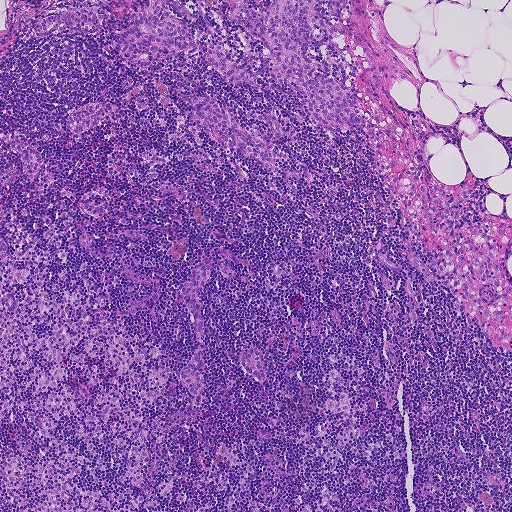
A 0.93-mm field of an H&E-stained sentinel lymph node from a breast-cancer patient (whole-slide image), shown at about 5×.
The eight largest tumour regions' boundaries, simplified and listed clockwise, largest first: region 1: (277, 0), (313, 0), (326, 24), (339, 27), (336, 35), (323, 28), (312, 29), (308, 56), (328, 61), (328, 76), (355, 96), (359, 124), (344, 133), (327, 132), (311, 123), (306, 96), (271, 78), (264, 47), (232, 23), (233, 12), (241, 6), (258, 12), (271, 9); region 2: (214, 95), (219, 104), (233, 109), (234, 118), (241, 129), (248, 131), (250, 125), (256, 126), (266, 136), (272, 136), (268, 124), (252, 118), (251, 115), (263, 117), (269, 114), (275, 117), (282, 135), (270, 143), (281, 145), (279, 150), (288, 155), (273, 162), (280, 176), (270, 179), (265, 168), (254, 159), (236, 149), (230, 154), (224, 154), (204, 129), (197, 132), (196, 124), (190, 124), (188, 118), (195, 96), (199, 100); region 3: (154, 0), (158, 0), (160, 5), (157, 18), (160, 22), (170, 20), (177, 23), (190, 33), (195, 45), (185, 50), (173, 46), (169, 49), (161, 47), (152, 65), (147, 68), (132, 64), (114, 48), (120, 33), (131, 27), (138, 13), (148, 9); region 4: (204, 256), (207, 257), (210, 269), (210, 281), (204, 285), (199, 303), (204, 322), (200, 342), (203, 360), (199, 372), (205, 383), (199, 394), (193, 395), (181, 381), (179, 374), (197, 348), (192, 316), (183, 299), (181, 286), (190, 278), (198, 260); region 5: (72, 11), (85, 14), (91, 11), (96, 14), (99, 28), (97, 32), (87, 34), (71, 31), (64, 25), (44, 38), (35, 36), (33, 27), (40, 20), (52, 14); region 6: (219, 36), (223, 40), (224, 48), (228, 52), (226, 57), (227, 63), (239, 65), (243, 70), (254, 76), (258, 85), (256, 86), (244, 83), (235, 84), (229, 82), (202, 57), (203, 54), (216, 46), (218, 40), (216, 38); region 7: (104, 102), (117, 107), (82, 132), (78, 132), (69, 128), (67, 123), (70, 114), (85, 104); region 8: (14, 134), (18, 139), (38, 150), (42, 162), (34, 179), (30, 180), (22, 167), (21, 153), (12, 150), (8, 142), (4, 142), (1, 138), (4, 136).
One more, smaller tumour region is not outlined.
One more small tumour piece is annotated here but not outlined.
The annotated tumour makes up about 10% of the crop.